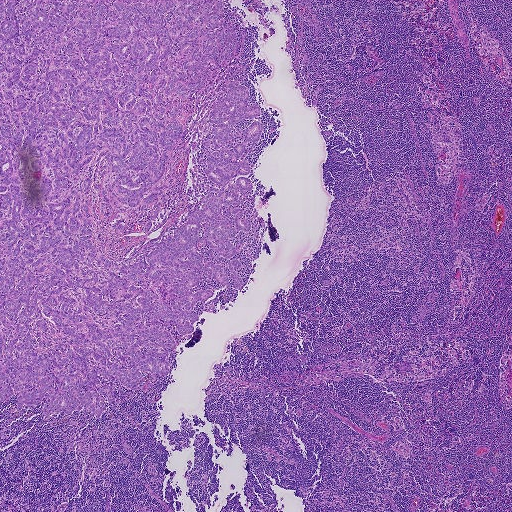
A 1.9-mm field of an H&E-stained sentinel lymph node from a breast-cancer patient (whole-slide image), shown at about 2.5×.
Question: Does this lymph node field contain metastatic tumour?
Answer: Yes.
Tumour region outline (a closed clockwise path, crop pixels): (0, 0), (225, 2), (253, 61), (230, 79), (264, 124), (242, 286), (205, 276), (193, 290), (223, 310), (167, 326), (169, 372), (118, 386), (97, 421), (39, 404), (5, 426), (18, 393), (4, 404).
About 35% of the image area is annotated as tumour.